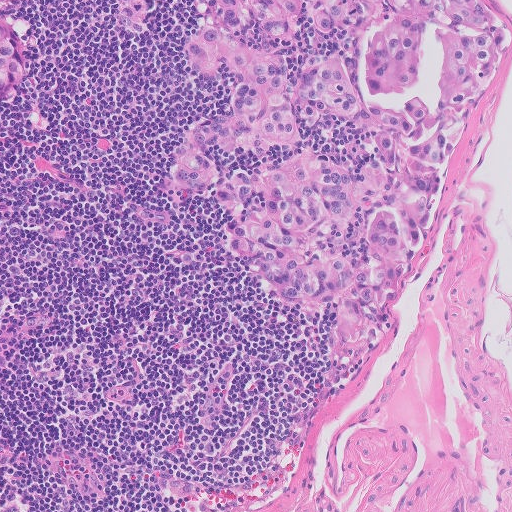
Lymph node section stained with H&E, from a whole-slide image of a breast-cancer sentinel node. Magnification about 10×, about 0.51 mm across the frame.
Outlines of four tumour regions, largest first (closed clockwise paths, crop pixels): region 1: (87, 0), (487, 0), (494, 31), (430, 250), (402, 308), (364, 352), (307, 354), (240, 259), (152, 190), (183, 81), (160, 28), (106, 42); region 2: (0, 0), (28, 0), (29, 38), (0, 100); region 3: (0, 473), (34, 485), (45, 511), (0, 511); region 4: (194, 482), (221, 511), (170, 511).
Tumour covers about 35% of the frame.